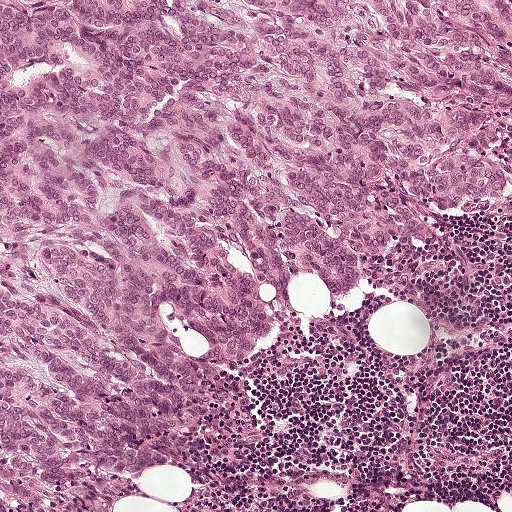
A 0.5-mm field of an H&E-stained sentinel lymph node from a breast-cancer patient (whole-slide image), shown at about 10×.
Tumour region outline (a closed clockwise path, crop pixels): (0, 0), (511, 0), (510, 229), (451, 239), (392, 301), (303, 301), (242, 405), (196, 432), (127, 511), (0, 511).
About 75% of the image area is annotated as tumour.